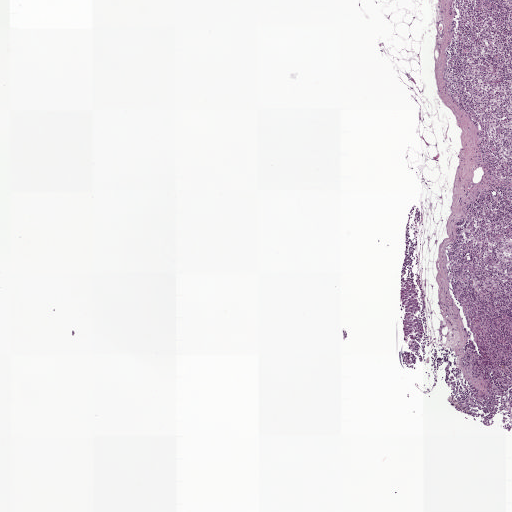
This is a crop of a whole-slide image: an H&E-stained breast-cancer sentinel lymph node section at roughly 2.5× magnification (the crop spans about 2.0 mm).
One metastatic tumour region; its boundary, reduced to 16 corners and listed clockwise: (410, 277), (417, 285), (419, 291), (421, 309), (417, 316), (424, 326), (424, 333), (415, 342), (416, 351), (408, 350), (409, 339), (401, 332), (401, 321), (403, 314), (400, 283), (404, 278).
The annotated tumour makes up under 5% of the crop.